Image:
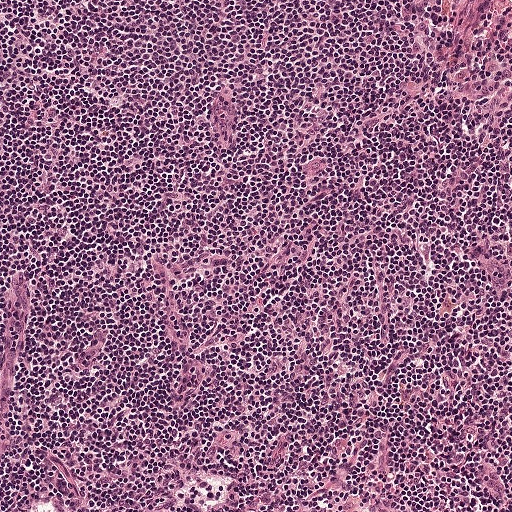
Lymph node section stained with H&E, from a whole-slide image of a breast-cancer sentinel node. Magnification about 10×, about 0.5 mm across the frame.
Question:
Does this lymph node field contain metastatic tumour?
Answer:
No: no metastatic tumour is outlined anywhere in this field.